Question: 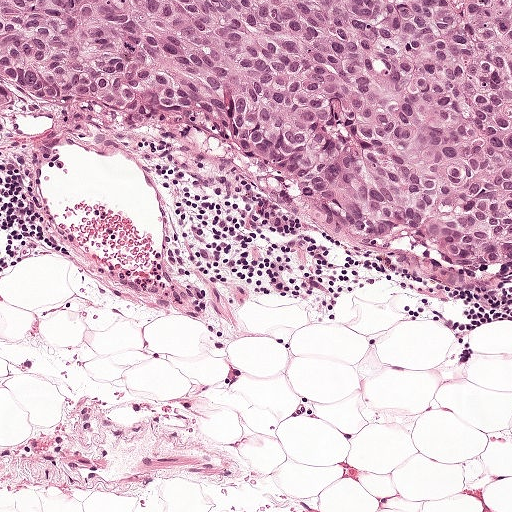
Lymph node section stained with H&E, from a whole-slide image of a breast-cancer sentinel node. Magnification about 10×, about 0.5 mm across the frame.
What fraction of the image area is metastatic tumour?

Choices:
 (A) about 50% or more
 (B) about 25% to 45%
 (C) about 10% to 20%
 (D) about 5% or less
 (E) none: no tumour is outlined

Answer: (B) about 25% to 45%
About 40% of the field is tumour.
One metastatic tumour region; its boundary, reduced to 9 corners and listed clockwise: (0, 0), (511, 0), (511, 291), (438, 291), (330, 254), (185, 152), (138, 133), (38, 130), (1, 146).